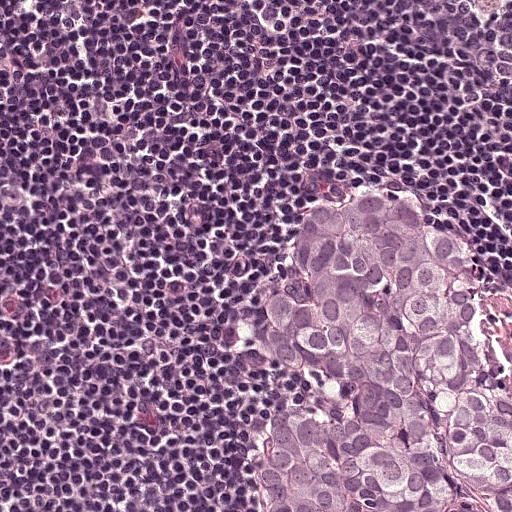
A 0.25-mm field of an H&E-stained sentinel lymph node from a breast-cancer patient (whole-slide image), shown at about 20×.
Question: Does this lymph node field contain metastatic tumour?
Answer: Yes.
Metastatic tumour outline, simplified to 11 points and listed clockwise in crop pixels (x, y): (418, 202), (480, 254), (511, 391), (511, 511), (260, 511), (254, 432), (302, 398), (298, 377), (266, 346), (273, 293), (325, 214).
The annotated tumour makes up about 25% of the crop.